Image:
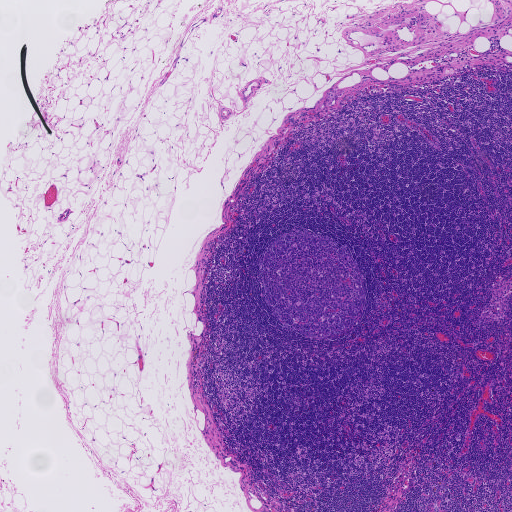
H&E-stained section of a sentinel lymph node (breast cancer), from a whole-slide image, viewed at about 2.5×: the field is about 1.9 mm across.
Question:
Which parts of this field are metastatic tumour? Answer with the outline of each region, in pixels.
Answer:
Tumour region outline (a closed clockwise path, crop pixels): (339, 89), (345, 90), (342, 96), (336, 98), (332, 105), (326, 106), (323, 106), (322, 102), (325, 96), (325, 93).
The annotated tumour makes up under 5% of the crop.